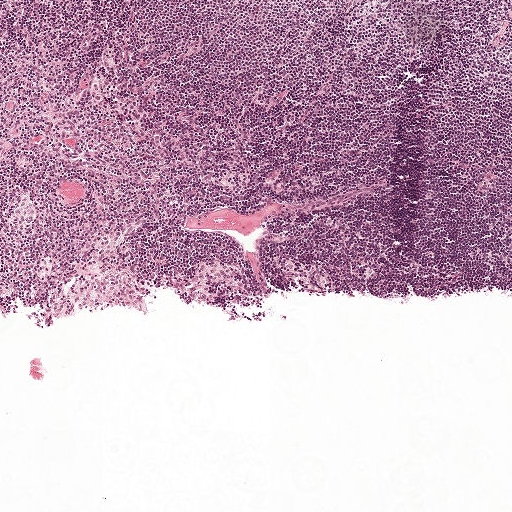
Lymph node section stained with H&E, from a whole-slide image of a breast-cancer sentinel node. Magnification about 5×, about 1 mm across the frame.